Image:
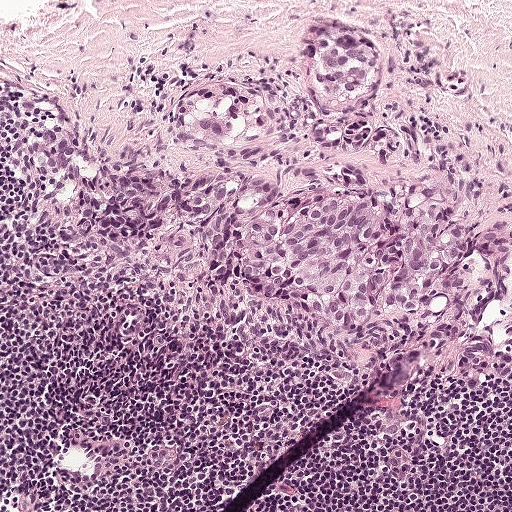
This is a crop of a whole-slide image: an H&E-stained breast-cancer sentinel lymph node section at roughly 10× magnification (the crop spans about 0.5 mm).
Question:
Where is the metastatic tumour in this field? Give each region's outline as (x, y) pixel points.
Answer:
Outlines of four tumour regions, largest first (closed clockwise paths, crop pixels): region 1: (352, 165), (368, 177), (362, 189), (450, 191), (455, 223), (472, 235), (464, 334), (493, 342), (490, 365), (458, 377), (445, 348), (429, 346), (450, 294), (432, 310), (340, 333), (298, 306), (210, 281), (182, 195), (222, 176), (266, 181), (290, 200), (344, 184); region 2: (212, 82), (248, 87), (256, 94), (268, 92), (290, 103), (299, 110), (305, 136), (293, 139), (274, 160), (244, 165), (229, 165), (210, 153), (184, 146), (175, 139), (174, 114), (182, 100); region 3: (328, 23), (367, 34), (370, 40), (381, 46), (386, 56), (386, 69), (380, 90), (353, 106), (338, 106), (329, 103), (309, 80), (303, 52), (306, 39), (313, 27); region 4: (356, 115), (371, 116), (376, 122), (379, 132), (394, 127), (398, 129), (399, 141), (396, 155), (390, 157), (381, 157), (371, 152), (369, 149), (363, 155), (346, 157), (334, 150), (318, 149), (314, 146), (311, 132), (331, 123), (342, 127), (348, 125), (350, 120).
About 20% of this field is tumour.